A 2.0-mm field of an H&E-stained sentinel lymph node from a breast-cancer patient (whole-slide image), shown at about 2.5×.
Question: 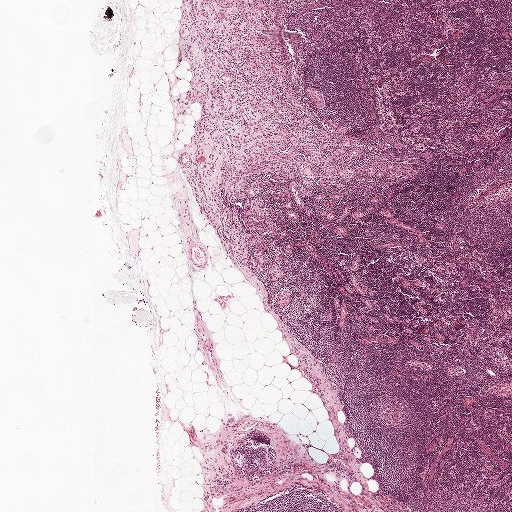
Roughly what share of this field is metastatic tumour?

Choices:
 (A) about 10% to 20%
 (B) none: no tumour is outlined
 (C) about 5% or less
 (D) about 25% to 45%
 (E) about 50% or more

Answer: (A) about 10% to 20%
Boundaries of three metastatic tumour regions, simplified and listed clockwise, largest first: region 1: (184, 0), (256, 2), (259, 40), (281, 46), (272, 50), (278, 63), (288, 72), (307, 59), (296, 68), (297, 86), (290, 82), (313, 125), (336, 134), (329, 120), (357, 140), (330, 162), (355, 173), (352, 181), (310, 187), (269, 171), (248, 182), (247, 195), (268, 204), (274, 230), (252, 234), (262, 237), (256, 247), (268, 258), (265, 265), (284, 271), (280, 281), (245, 270), (226, 253), (222, 232), (195, 196), (203, 107), (191, 87), (194, 65), (179, 48); region 2: (280, 288), (287, 288), (292, 291), (292, 301), (288, 308), (280, 308), (277, 306), (277, 292); region 3: (310, 86), (314, 87), (323, 95), (324, 106), (322, 108), (319, 108), (314, 105), (307, 98), (306, 91), (307, 87).
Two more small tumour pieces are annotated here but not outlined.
About 10% of the field is tumour.